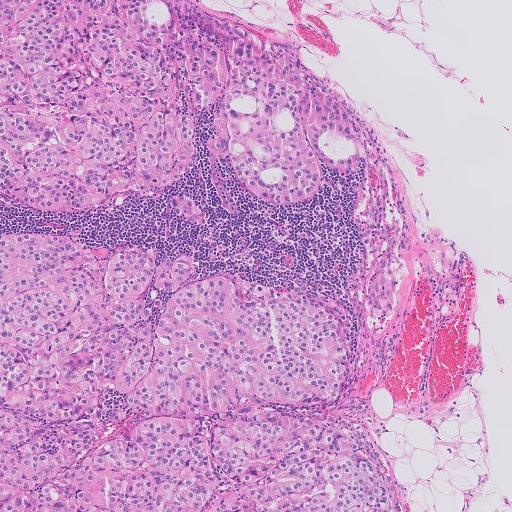
A 1.0-mm field of an H&E-stained sentinel lymph node from a breast-cancer patient (whole-slide image), shown at about 5×.
Boundaries of three metastatic tumour regions, simplified and listed clockwise, largest first: region 1: (0, 231), (189, 250), (321, 307), (344, 328), (355, 439), (393, 511), (0, 511); region 2: (0, 0), (202, 0), (358, 118), (363, 147), (302, 206), (247, 199), (203, 118), (202, 172), (180, 189), (92, 210), (6, 203); region 3: (187, 191), (204, 203), (212, 226), (197, 227), (182, 222), (168, 205), (174, 194).
The annotated tumour makes up about 60% of the crop.